A 0.25-mm field of an H&E-stained sentinel lymph node from a breast-cancer patient (whole-slide image), shown at about 20×.
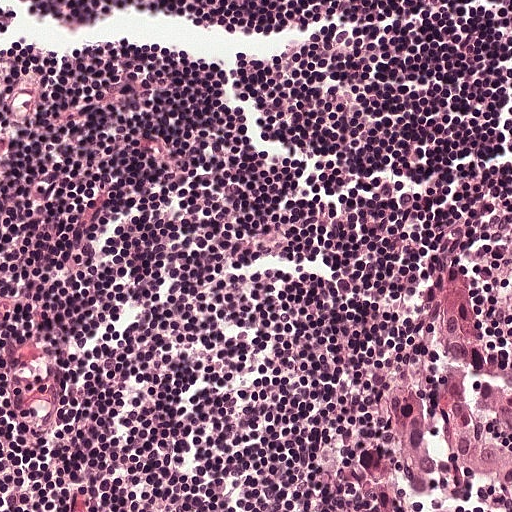
This field holds annotated metastatic tumour.
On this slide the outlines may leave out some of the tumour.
Metastatic tumour outline, simplified to 8 points and listed clockwise in crop pixels (x, y): (478, 251), (510, 264), (511, 511), (332, 511), (352, 460), (354, 390), (372, 351), (458, 256).
About 15% of the image area is annotated as tumour.